Question: 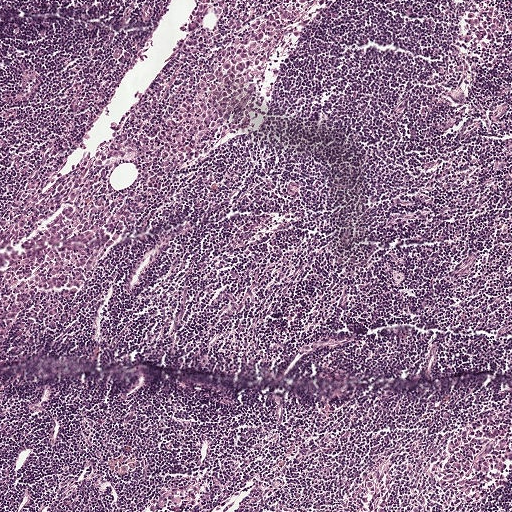
About what magnification does this crop show?

Choices:
 (A) about 10×
 (B) about 40×
 (C) about 5×
 (D) about 20×
 (E) about 2.5×

Answer: (C) about 5×
A 1-mm field of an H&E-stained sentinel lymph node from a breast-cancer patient (whole-slide image), shown at about 5×.